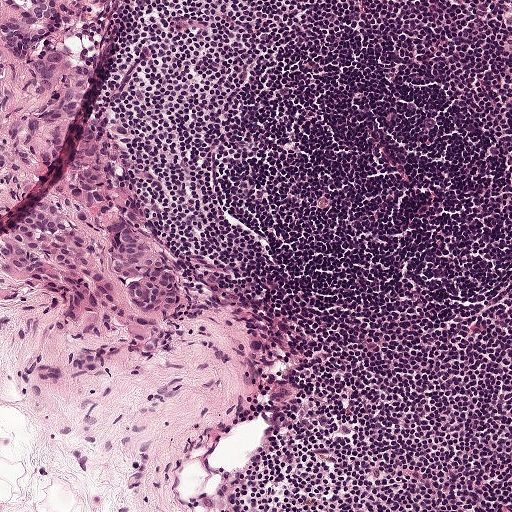
This is a crop of a whole-slide image: an H&E-stained breast-cancer sentinel lymph node section at roughly 10× magnification (the crop spans about 0.5 mm).
Tumour region outline (a closed clockwise path, crop pixels): (0, 0), (69, 0), (61, 21), (61, 76), (108, 140), (184, 281), (185, 307), (168, 320), (143, 318), (111, 291), (106, 324), (98, 324), (9, 277), (0, 268).
About 15% of this field is tumour.